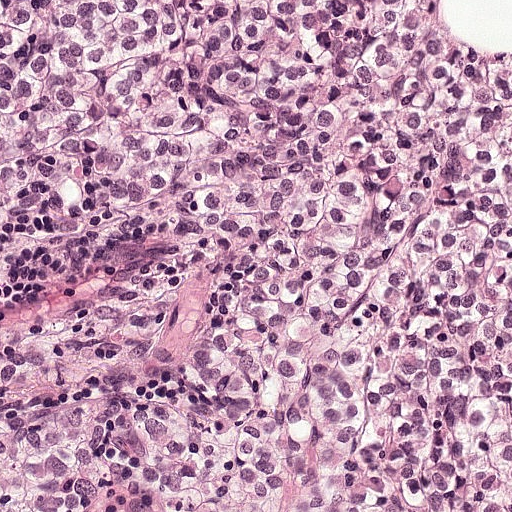
This is a crop of a whole-slide image: an H&E-stained breast-cancer sentinel lymph node section at roughly 20× magnification (the crop spans about 0.25 mm).
Question: Is there metastatic carcinoma in this field?
Answer: Yes.
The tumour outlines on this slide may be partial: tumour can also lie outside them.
Metastatic tumour covers the whole field.
Over 95% of the image area is annotated as tumour.